Lymph node section stained with H&E, from a whole-slide image of a breast-cancer sentinel node. Magnification about 5×, about 1 mm across the frame.
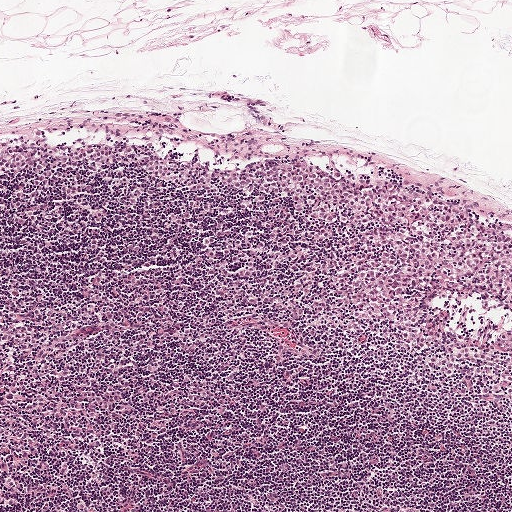
Question: Outline the metastatic carcinoma in this image, as closed paths of (x, y) pixel coordinates.
Answer: Metastatic tumour outline, simplified to 16 points and listed clockwise in crop pixels (x, y): (65, 122), (136, 124), (232, 159), (386, 174), (511, 228), (511, 395), (444, 382), (360, 343), (213, 297), (190, 273), (187, 246), (266, 240), (257, 222), (220, 204), (2, 188), (0, 137).
Tumour covers about 25% of the frame.